This is a crop of a whole-slide image: an H&E-stained breast-cancer sentinel lymph node section at roughly 2.5× magnification (the crop spans about 2.0 mm).
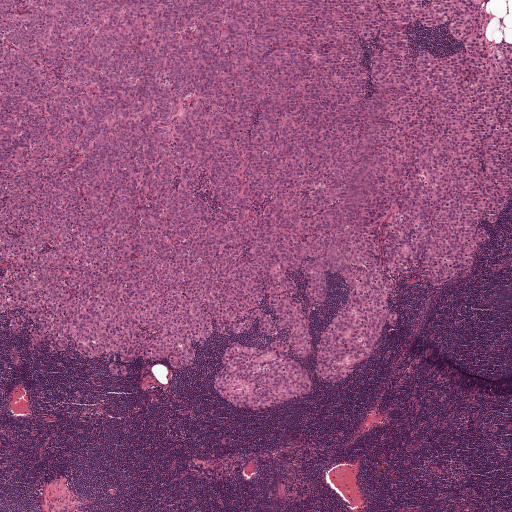
The outlined metastatic tumour's edge, as a closed clockwise path of 24 points: (0, 0), (482, 0), (481, 27), (511, 51), (511, 199), (467, 277), (404, 284), (398, 330), (352, 382), (313, 374), (351, 292), (338, 273), (308, 317), (304, 365), (315, 386), (257, 412), (210, 383), (233, 343), (283, 331), (257, 321), (196, 346), (186, 370), (126, 380), (18, 346).
About 65% of this field is tumour.